Image:
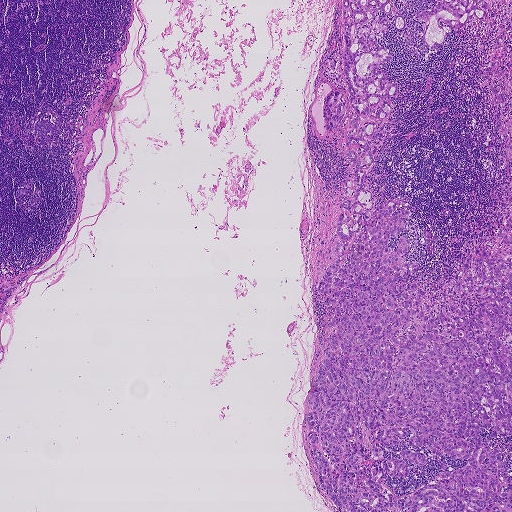
This is a crop of a whole-slide image: an H&E-stained breast-cancer sentinel lymph node section at roughly 2.5× magnification (the crop spans about 1.9 mm).
Question:
Does this lymph node field contain metastatic tumour?
Answer:
Yes.
One metastatic tumour region; its boundary, reduced to 23 corners and listed clockwise: (341, 0), (511, 0), (511, 436), (483, 427), (481, 438), (507, 465), (511, 511), (345, 511), (319, 481), (307, 402), (336, 325), (326, 327), (334, 303), (317, 284), (340, 239), (351, 165), (343, 134), (355, 117), (349, 99), (337, 130), (324, 124), (329, 92), (349, 95).
Tumour covers about 35% of the frame.